Question: 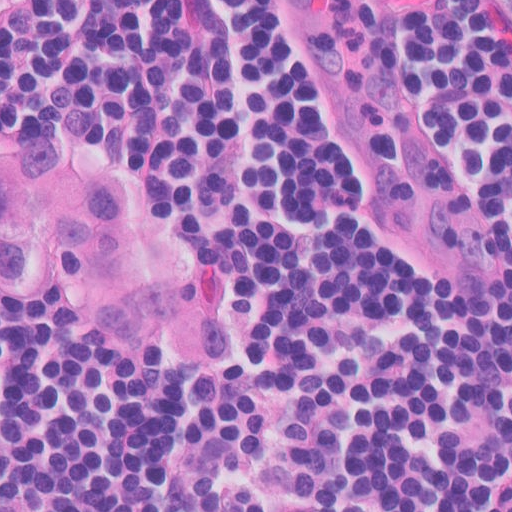
At roughly what magnification is this field shown?

Choices:
 (A) about 2.5×
 (B) about 20×
 (C) about 40×
 (D) about 5×
 (E) about 10×

Answer: (C) about 40×
H&E-stained section of a sentinel lymph node (breast cancer), from a whole-slide image, viewed at about 40×: the field is about 0.13 mm across.
Boundaries of three metastatic tumour regions, simplified and listed clockwise, largest first: region 1: (88, 102), (224, 196), (288, 376), (169, 389), (46, 346), (0, 290), (0, 118); region 2: (0, 0), (138, 0), (31, 84), (0, 96); region 3: (495, 0), (511, 0), (511, 37).
The annotated tumour makes up about 25% of the crop.